Lymph node section stained with H&E, from a whole-slide image of a breast-cancer sentinel node. Magnification about 10×, about 0.5 mm across the frame.
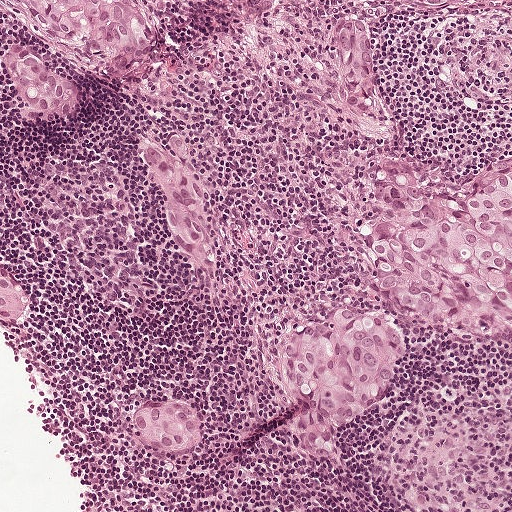
The eight largest tumour regions' boundaries, simplified and listed clockwise, largest first: region 1: (392, 146), (416, 146), (457, 166), (511, 160), (511, 357), (485, 351), (359, 288), (352, 261), (338, 250), (329, 217), (340, 170); region 2: (349, 297), (368, 302), (391, 316), (403, 332), (403, 352), (384, 389), (337, 419), (332, 450), (301, 445), (289, 412), (295, 382), (284, 372), (276, 354), (279, 341), (304, 314), (328, 300); region 3: (146, 0), (149, 32), (155, 54), (150, 63), (135, 72), (114, 74), (100, 70), (25, 31), (0, 1); region 4: (168, 122), (183, 124), (204, 183), (205, 236), (201, 244), (202, 248), (190, 252), (170, 244), (158, 194), (148, 181), (134, 154), (133, 133), (140, 128), (149, 129), (166, 136); region 5: (11, 34), (26, 38), (46, 54), (64, 63), (74, 84), (74, 106), (63, 114), (44, 118), (21, 112), (9, 89), (8, 76), (2, 68), (0, 43); region 6: (356, 10), (364, 18), (367, 41), (376, 65), (377, 76), (384, 91), (384, 110), (364, 118), (353, 115), (348, 110), (333, 36), (341, 12); region 7: (157, 388), (172, 388), (177, 392), (192, 397), (196, 410), (196, 423), (186, 438), (180, 442), (165, 446), (156, 446), (136, 434), (127, 425), (125, 409), (133, 398); region 8: (0, 262), (4, 269), (18, 277), (29, 288), (29, 302), (20, 311), (0, 317).
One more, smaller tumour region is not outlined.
About 25% of the image area is annotated as tumour.